Question: 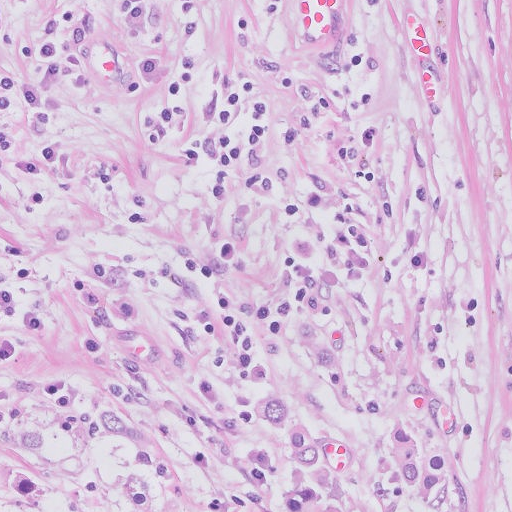
Lymph node section stained with H&E, from a whole-slide image of a breast-cancer sentinel node. Magnification about 20×, about 0.26 mm across the frame.
About how much of this crop is taken up by metastatic carcinoma?

Choices:
 (A) about 10% to 20%
 (B) about 5% or less
 (C) about 50% or more
 (D) about 25% to 45%
 (E) none: no tumour is outlined

Answer: (C) about 50% or more
About 80% of the field is tumour.
Metastatic tumour outline, simplified to 5 points and listed clockwise in crop pixels (x, y): (0, 0), (335, 0), (444, 430), (447, 511), (0, 511).
Question: 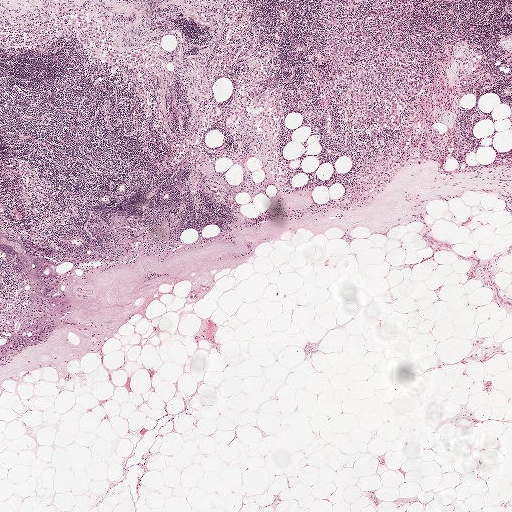
H&E-stained section of a sentinel lymph node (breast cancer), from a whole-slide image, viewed at about 2.5×: the field is about 2.0 mm across.
About how much of this crop is taken up by metastatic carcinoma?

Choices:
 (A) about 25% to 45%
 (B) about 10% to 20%
 (C) none: no tumour is outlined
 (D) about 5% or less
 (E) about 50% or more

Answer: (D) about 5% or less
About 5% of the field is tumour.
The outlined metastatic tumour's edge, as a closed clockwise path of 23 points: (321, 0), (412, 0), (414, 13), (403, 40), (412, 54), (411, 63), (418, 66), (419, 78), (424, 72), (424, 84), (419, 94), (407, 97), (399, 127), (392, 128), (389, 122), (378, 137), (354, 132), (341, 109), (316, 84), (318, 73), (330, 69), (324, 52), (326, 26).
Question: 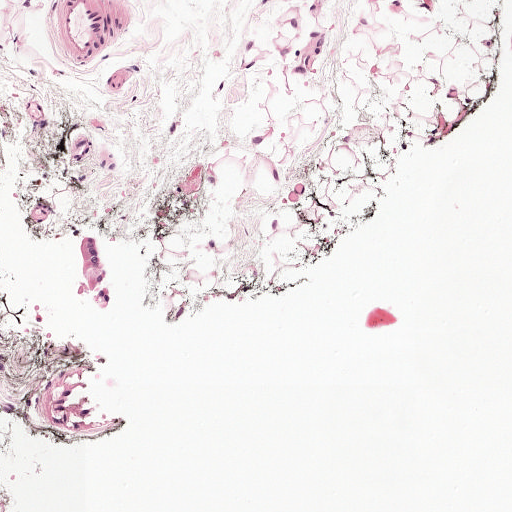
Lymph node section stained with H&E, from a whole-slide image of a breast-cancer sentinel node. Magnification about 10×, about 0.5 mm across the frame.
About how much of this crop is taken up by metastatic carcinoma?

Choices:
 (A) about 50% or more
 (B) about 25% to 45%
 (C) about 5% or less
 (D) none: no tumour is outlined
 (E) about 10% to 20%

Answer: (C) about 5% or less
Under 5% of the field is tumour.
Metastatic tumour outline, simplified to 10 points and listed clockwise in crop pixels (x, y): (102, 232), (102, 252), (114, 290), (114, 309), (98, 312), (89, 300), (74, 298), (81, 275), (75, 242), (81, 236).
Question: 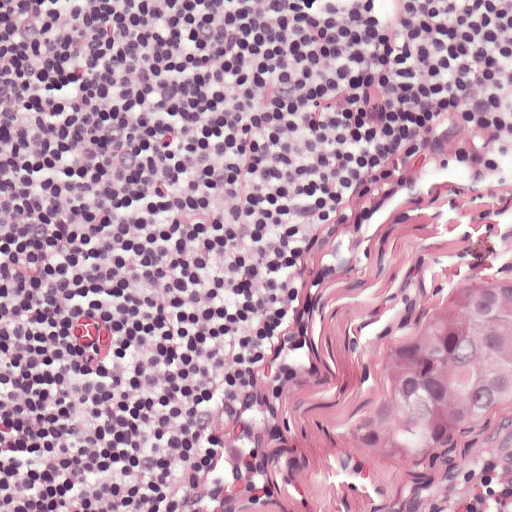
This is a crop of a whole-slide image: an H&E-stained breast-cancer sentinel lymph node section at roughly 20× magnification (the crop spans about 0.25 mm).
About how much of this crop is taken up by metastatic carcinoma?

Choices:
 (A) none: no tumour is outlined
 (B) about 5% or less
 (C) about 50% or more
 (D) about 10% to 20%
 (E) about 25% to 45%

Answer: (D) about 10% to 20%
About 10% of the field is tumour.
The outlined metastatic tumour's edge, as a closed clockwise path of 9 points: (511, 276), (511, 415), (428, 464), (388, 464), (347, 431), (362, 392), (386, 363), (398, 336), (480, 286).